This is a crop of a whole-slide image: an H&E-stained breast-cancer sentinel lymph node section at roughly 2.5× magnification (the crop spans about 2.0 mm).
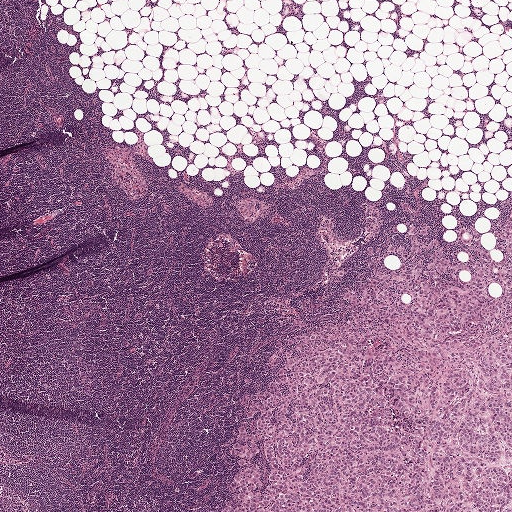
Question: Does this lymph node field contain metastatic tumour?
Answer: Yes.
Metastatic tumour outline, simplified to 20 points and listed clockwise in crop pixels (x, y): (511, 193), (511, 511), (221, 511), (235, 465), (228, 444), (249, 401), (273, 378), (277, 340), (344, 318), (341, 291), (369, 271), (366, 250), (411, 242), (410, 224), (429, 228), (422, 238), (438, 239), (446, 254), (464, 229), (502, 235).
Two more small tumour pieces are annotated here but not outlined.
About 25% of this field is tumour.